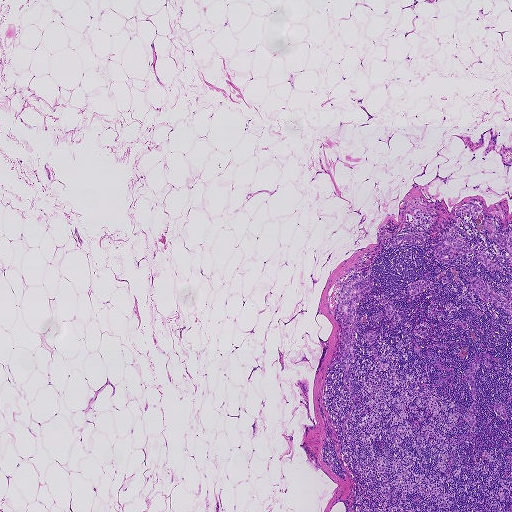
A 1.9-mm field of an H&E-stained sentinel lymph node from a breast-cancer patient (whole-slide image), shown at about 2.5×.
Question: Where is the metastatic tumour in this field?
Answer: The eight largest tumour regions' boundaries, simplified and listed clockwise, largest first: region 1: (366, 277), (372, 279), (374, 285), (373, 288), (361, 294), (355, 302), (358, 305), (352, 323), (350, 336), (354, 341), (348, 380), (351, 390), (348, 390), (347, 380), (338, 364), (337, 356), (342, 340), (338, 307), (342, 294), (354, 282); region 2: (481, 276), (484, 281), (491, 283), (491, 288), (495, 293), (498, 294), (499, 291), (502, 292), (507, 297), (510, 296), (508, 290), (500, 288), (500, 286), (506, 287), (508, 286), (511, 287), (511, 298), (509, 300), (511, 301), (511, 310), (510, 310), (511, 312), (511, 317), (509, 318), (507, 312), (492, 303), (489, 306), (486, 305), (476, 293), (473, 294), (472, 290), (469, 291), (468, 287), (472, 277), (473, 279), (476, 277); region 3: (453, 228), (454, 240), (462, 240), (469, 245), (471, 251), (466, 253), (455, 252), (447, 262), (440, 260), (431, 253), (434, 245); region 4: (478, 357), (479, 369), (476, 371), (473, 380), (476, 390), (474, 399), (476, 408), (474, 414), (476, 420), (474, 426), (470, 426), (463, 416), (473, 402), (470, 387), (465, 378), (464, 372), (469, 368), (473, 359); region 5: (511, 230), (511, 268), (509, 268), (507, 254), (505, 250), (499, 246), (494, 242), (490, 240), (489, 238), (489, 236), (490, 234), (495, 232), (503, 234), (505, 234), (506, 233), (510, 233); region 6: (410, 234), (416, 236), (420, 234), (422, 236), (423, 242), (423, 244), (418, 245), (410, 244), (406, 241), (396, 247), (392, 247), (391, 242), (394, 238), (400, 236); region 7: (483, 246), (486, 249), (486, 253), (488, 254), (487, 257), (488, 260), (494, 261), (496, 263), (501, 267), (503, 271), (502, 271), (496, 270), (491, 270), (488, 269), (475, 257), (475, 256), (482, 252), (483, 249), (482, 247); region 8: (416, 280), (426, 280), (428, 280), (432, 282), (427, 287), (422, 289), (415, 294), (413, 294), (408, 292), (407, 290), (409, 286).
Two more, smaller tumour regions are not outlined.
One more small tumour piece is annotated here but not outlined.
Under 5% of this field is tumour.